Question: 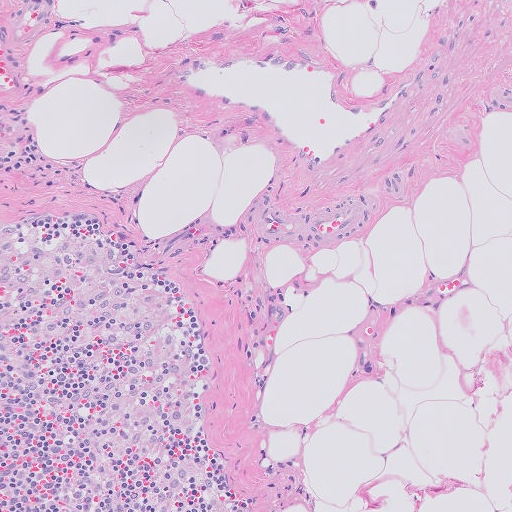
About what magnification does this crop show?

Choices:
 (A) about 20×
 (B) about 40×
 (C) about 2.5×
 (D) about 5×
 (E) about 10×

Answer: (E) about 10×
This is a crop of a whole-slide image: an H&E-stained breast-cancer sentinel lymph node section at roughly 10× magnification (the crop spans about 0.51 mm).